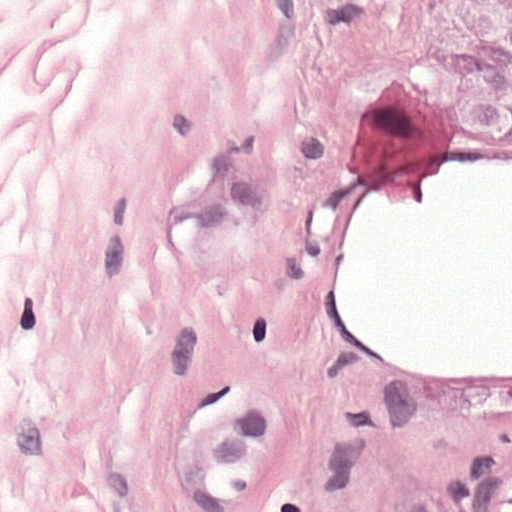
H&E-stained section of a sentinel lymph node (breast cancer), from a whole-slide image, viewed at about 40×: the field is about 0.12 mm across.
Boundaries of three metastatic tumour regions, simplified and listed clockwise, largest first: region 1: (262, 127), (304, 180), (267, 256), (171, 278), (158, 198), (215, 133); region 2: (427, 0), (511, 0), (511, 157), (482, 151), (405, 73); region 3: (511, 439), (511, 511), (353, 511).
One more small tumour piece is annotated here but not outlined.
About 15% of the image area is annotated as tumour.